Question: 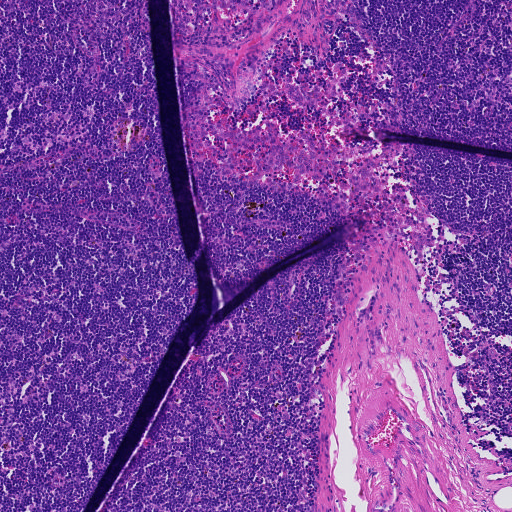
Which magnification is this H&E lymph node field most likely shown at?

Choices:
 (A) about 2.5×
 (B) about 10×
 (C) about 40×
 (D) about 20×
 (E) about 5×

Answer: (E) about 5×
H&E-stained section of a sentinel lymph node (breast cancer), from a whole-slide image, viewed at about 5×: the field is about 0.93 mm across.